Question: 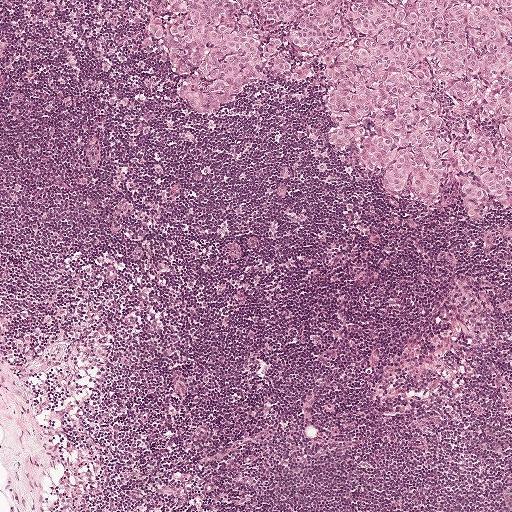
H&E-stained section of a sentinel lymph node (breast cancer), from a whole-slide image, viewed at about 5×: the field is about 1 mm across.
About how much of this crop is taken up by metastatic carcinoma?

Choices:
 (A) about 25% to 45%
 (B) about 10% to 20%
 (C) about 5% or less
 (D) none: no tumour is outlined
 (E) about 50% or more

Answer: (B) about 10% to 20%
About 20% of the field is tumour.
The outlined metastatic tumour's edge, as a closed clockwise path of 15 points: (511, 0), (511, 210), (463, 218), (450, 177), (434, 202), (418, 201), (326, 151), (321, 64), (300, 81), (258, 83), (211, 113), (190, 111), (165, 55), (138, 46), (153, 4).